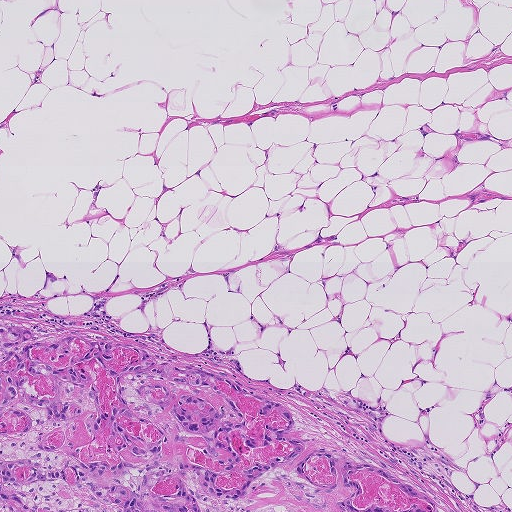
This is a crop of a whole-slide image: an H&E-stained breast-cancer sentinel lymph node section at roughly 5× magnification (the crop spans about 0.93 mm).
Question: Does this lymph node field contain metastatic tumour?
Answer: Yes.
Metastatic tumour outline, simplified to 14 points and listed clockwise in crop pixels (x, y): (0, 322), (44, 335), (33, 341), (47, 342), (70, 333), (117, 338), (152, 350), (158, 363), (218, 374), (287, 406), (293, 429), (388, 470), (436, 508), (0, 511).
About 20% of the image area is annotated as tumour.